Question: 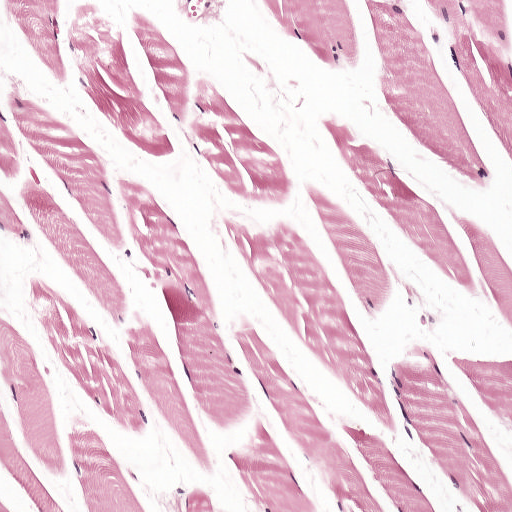
About what magnification does this crop show?

Choices:
 (A) about 5×
 (B) about 10×
 (C) about 20×
 (D) about 2.5×
 (E) about 40×

Answer: (B) about 10×
H&E-stained section of a sentinel lymph node (breast cancer), from a whole-slide image, viewed at about 10×: the field is about 0.5 mm across.